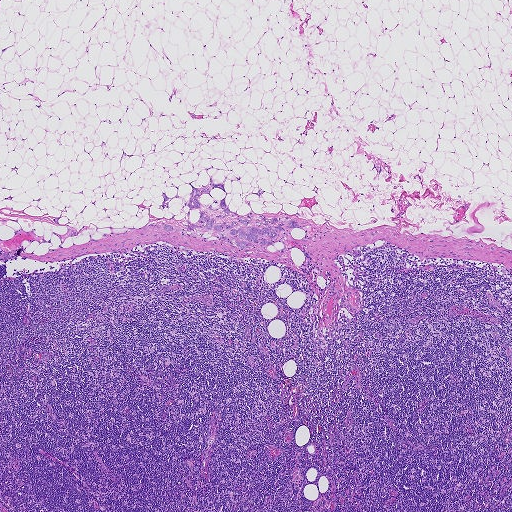
H&E-stained section of a sentinel lymph node (breast cancer), from a whole-slide image, viewed at about 2.5×: the field is about 1.9 mm across.
Boundaries of four metastatic tumour regions, simplified and listed clockwise, largest first: region 1: (201, 211), (204, 216), (215, 219), (214, 226), (222, 222), (230, 225), (235, 221), (238, 224), (232, 226), (237, 229), (244, 224), (238, 220), (242, 217), (250, 221), (249, 226), (278, 225), (286, 230), (277, 232), (274, 237), (258, 235), (258, 237), (270, 238), (272, 244), (252, 243), (250, 245), (254, 247), (249, 249), (239, 248), (234, 240), (248, 241), (230, 235), (230, 229), (218, 232), (202, 225), (189, 230), (187, 220), (196, 222); region 2: (210, 176), (215, 183), (223, 181), (224, 176), (232, 179), (237, 176), (241, 177), (240, 182), (234, 180), (231, 183), (230, 180), (226, 179), (224, 185), (227, 193), (226, 195), (219, 188), (212, 189), (210, 192), (216, 200), (226, 196), (225, 202), (229, 209), (239, 215), (230, 214), (223, 217), (214, 217), (224, 214), (221, 208), (214, 211), (208, 209), (208, 205), (213, 200), (208, 194), (202, 195), (201, 193), (203, 187), (209, 188), (209, 190), (212, 187), (208, 182); region 3: (194, 188), (198, 188), (200, 190), (200, 194), (198, 197), (198, 201), (200, 203), (200, 207), (196, 207), (189, 207), (187, 205), (190, 198), (191, 190); region 4: (172, 182), (173, 184), (178, 187), (178, 193), (179, 198), (175, 198), (172, 200), (169, 203), (168, 204), (169, 208), (168, 208), (166, 207), (162, 209), (162, 208), (161, 204), (163, 200), (161, 196), (162, 191), (163, 192), (165, 191), (166, 195), (170, 197), (171, 197), (175, 195), (177, 190), (176, 189), (171, 186).
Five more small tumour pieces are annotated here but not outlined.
Tumour covers under 5% of the frame.